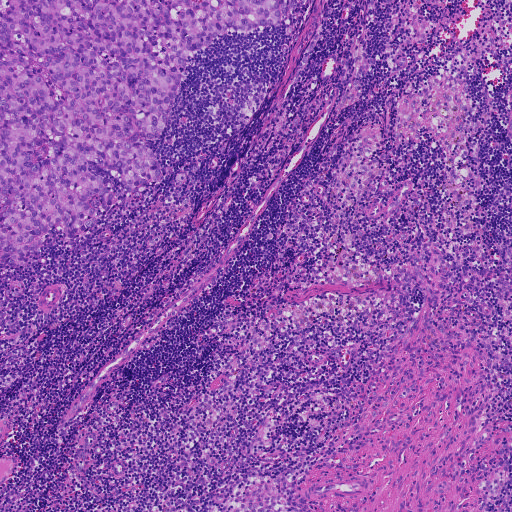
A 0.93-mm field of an H&E-stained sentinel lymph node from a breast-cancer patient (whole-slide image), shown at about 5×.
The outlined metastatic tumour's edge, as a closed clockwise path of 18 points: (0, 0), (313, 0), (279, 27), (231, 32), (197, 50), (161, 134), (145, 138), (165, 174), (146, 185), (147, 198), (105, 175), (121, 193), (117, 208), (103, 211), (82, 241), (57, 227), (31, 262), (3, 262).
Tumour covers about 15% of the frame.